This is a crop of a whole-slide image: an H&E-stained breast-cancer sentinel lymph node section at roughly 10× magnification (the crop spans about 0.5 mm).
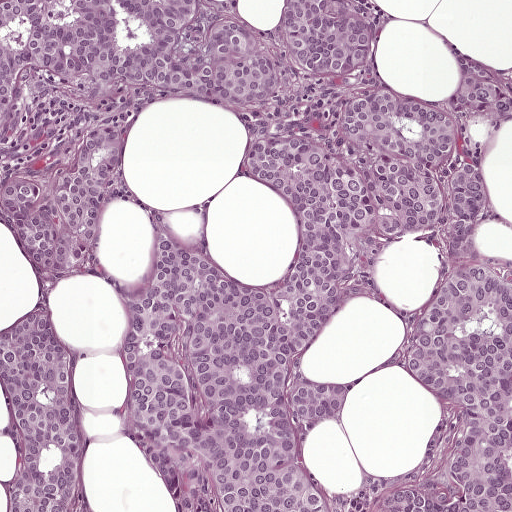
Metastatic tumour outline, simplified to 21 points and listed clockwise in crop pixels (x, y): (511, 0), (511, 511), (224, 511), (140, 447), (98, 272), (46, 303), (80, 511), (6, 511), (0, 315), (38, 276), (0, 213), (16, 173), (128, 132), (110, 275), (172, 191), (232, 282), (298, 241), (205, 97), (66, 86), (0, 120), (1, 9).
About 80% of the image area is annotated as tumour.